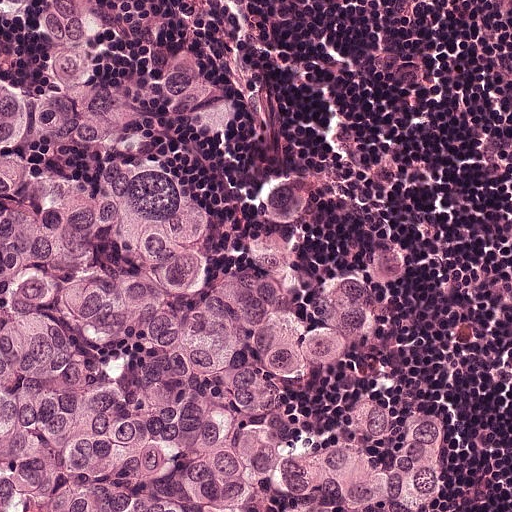
This is a crop of a whole-slide image: an H&E-stained breast-cancer sentinel lymph node section at roughly 20× magnification (the crop spans about 0.25 mm).
One metastatic tumour region; its boundary, reduced to 11 corners and listed clockwise: (0, 0), (70, 1), (198, 33), (259, 70), (336, 204), (393, 252), (438, 328), (454, 365), (454, 442), (483, 510), (0, 511).
The annotated tumour makes up about 70% of the crop.